Image:
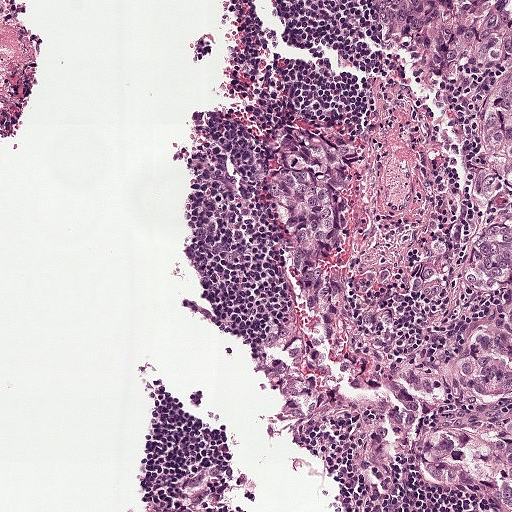
This is a crop of a whole-slide image: an H&E-stained breast-cancer sentinel lymph node section at roughly 10× magnification (the crop spans about 0.5 mm).
Question:
Is there metastatic carcinoma in this field?
Answer:
Yes.
Three metastatic tumour regions, each outlined as a closed clockwise path in crop pixels (x, y), largest first: region 1: (511, 0), (511, 511), (485, 488), (448, 491), (416, 470), (426, 437), (445, 419), (450, 366), (472, 358), (480, 342), (459, 270), (477, 223), (477, 183), (448, 107), (396, 44), (390, 2); region 2: (295, 129), (359, 150), (343, 234), (327, 270), (389, 272), (399, 287), (384, 368), (410, 375), (422, 399), (420, 418), (396, 442), (394, 496), (372, 485), (352, 416), (332, 412), (291, 428), (264, 385), (270, 350), (295, 334), (306, 313), (262, 186), (278, 131); region 3: (212, 464), (224, 483), (230, 500), (245, 511), (153, 511), (151, 489), (154, 481), (197, 470).
About 25% of the image area is annotated as tumour.